H&E-stained section of a sentinel lymph node (breast cancer), from a whole-slide image, viewed at about 5×: the field is about 1 mm across.
Question: 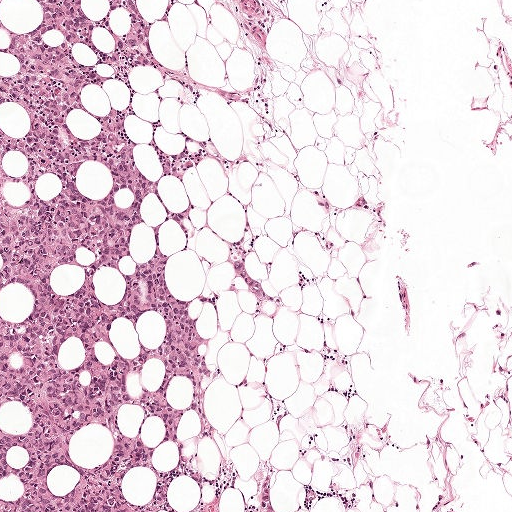
What fraction of the image area is metastatic tumour?

Choices:
 (A) about 25% to 45%
 (B) none: no tumour is outlined
 (C) about 10% to 20%
 (D) about 5% or less
 (E) about 50% or more

Answer: (A) about 25% to 45%
About 35% of the field is tumour.
Two metastatic tumour regions, each outlined as a closed clockwise path in crop pixels (x, y), largest first: region 1: (0, 0), (137, 0), (151, 17), (160, 41), (140, 136), (197, 158), (165, 220), (218, 353), (208, 418), (233, 460), (277, 474), (282, 511), (0, 511); region 2: (235, 259), (242, 260), (246, 269), (260, 286), (266, 297), (266, 301), (261, 301), (252, 294), (238, 279), (231, 264).